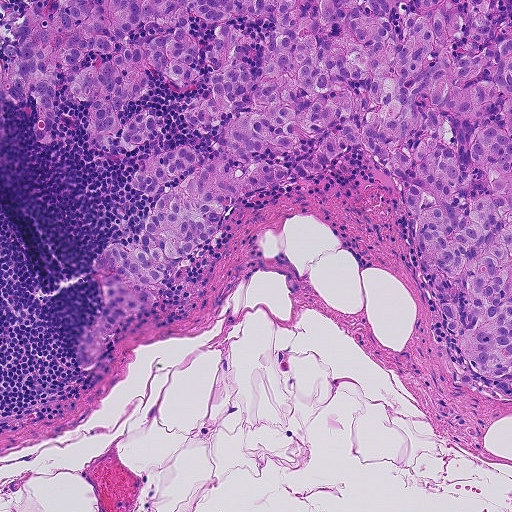
Lymph node section stained with H&E, from a whole-slide image of a breast-cancer sentinel node. Magnification about 10×, about 0.46 mm across the frame.
Metastatic tumour is annotated in this field.
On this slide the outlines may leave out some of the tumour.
Tumour region outline (a closed clockwise path, crop pixels): (21, 0), (511, 0), (511, 391), (466, 365), (406, 201), (355, 147), (236, 205), (99, 367), (80, 368), (104, 300), (90, 264), (99, 247), (136, 246), (164, 186), (136, 197), (127, 181), (170, 147), (208, 159), (218, 124), (189, 128), (181, 110), (211, 86), (148, 72), (114, 113), (158, 116), (162, 134), (127, 150), (118, 133), (99, 154), (66, 68), (50, 141), (32, 134), (29, 97), (6, 103), (0, 149), (2, 16).
About 40% of the image area is annotated as tumour.